A 0.46-mm field of an H&E-stained sentinel lymph node from a breast-cancer patient (whole-slide image), shown at about 10×.
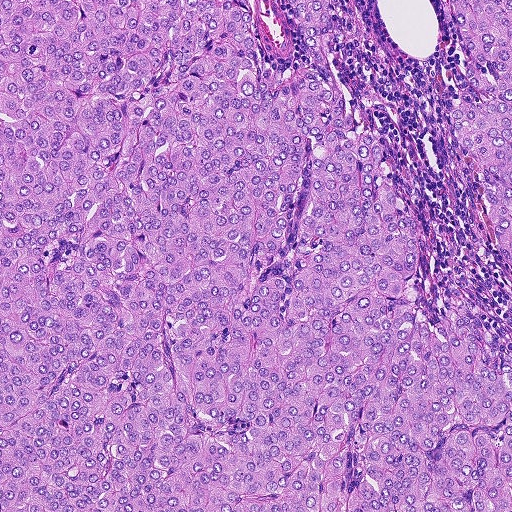
Metastatic tumour is annotated in this field.
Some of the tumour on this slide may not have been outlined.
Boundaries of two metastatic tumour regions, simplified and listed clockwise, largest first: region 1: (0, 0), (240, 0), (254, 16), (254, 55), (285, 78), (308, 66), (310, 53), (287, 0), (331, 0), (328, 67), (358, 131), (381, 146), (382, 179), (416, 216), (424, 313), (434, 327), (466, 306), (494, 334), (497, 365), (506, 356), (511, 511), (0, 511); region 2: (448, 0), (511, 0), (511, 268), (502, 252), (481, 186), (454, 146), (452, 117), (459, 102), (462, 70), (468, 60), (449, 14).
The annotated tumour makes up about 85% of the crop.